A 0.5-mm field of an H&E-stained sentinel lymph node from a breast-cancer patient (whole-slide image), shown at about 10×.
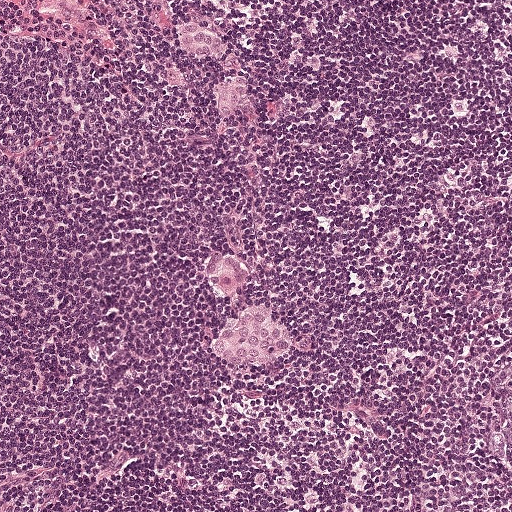
Four metastatic tumour regions, each outlined as a closed clockwise path in crop pixels (x, y), largest first: region 1: (261, 302), (276, 307), (288, 326), (298, 331), (296, 350), (269, 369), (260, 372), (210, 356), (207, 345), (218, 323), (239, 306); region 2: (184, 18), (199, 20), (206, 27), (218, 32), (228, 42), (227, 55), (224, 58), (198, 59), (192, 59), (184, 53), (180, 52), (176, 44), (176, 24); region 3: (229, 252), (245, 260), (251, 266), (250, 280), (238, 290), (229, 294), (222, 294), (213, 290), (206, 282), (204, 274), (210, 254); region 4: (242, 72), (248, 76), (249, 84), (248, 94), (237, 110), (229, 116), (219, 117), (215, 111), (210, 90), (215, 82), (224, 74).
About 5% of the image area is annotated as tumour.